A 0.26-mm field of an H&E-stained sentinel lymph node from a breast-cancer patient (whole-slide image), shown at about 20×.
Image:
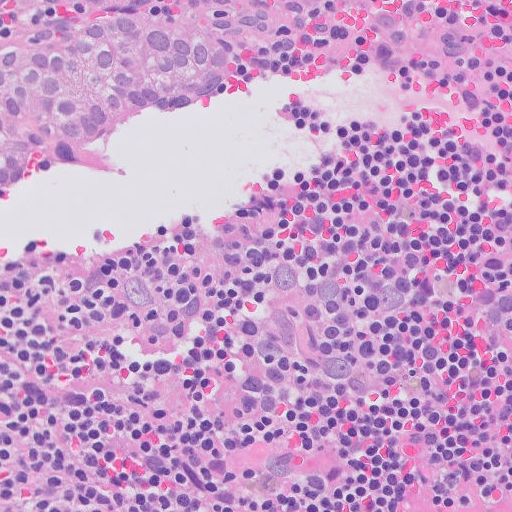
Question:
Which parts of this field are metastatic tumour?
Answer:
Tumour region outline (a closed clockwise path, crop pixels): (70, 0), (252, 15), (261, 46), (258, 74), (240, 99), (185, 120), (124, 131), (0, 187), (0, 23), (9, 35), (38, 32).
About 10% of the image area is annotated as tumour.